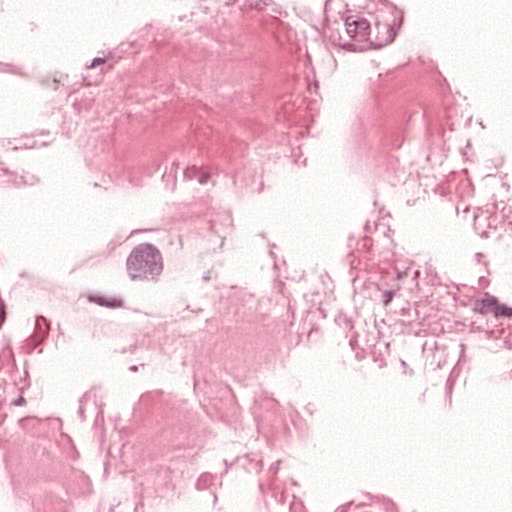
This is a crop of a whole-slide image: an H&E-stained breast-cancer sentinel lymph node section at roughly 40× magnification (the crop spans about 0.12 mm).
Tumour region outline (a closed clockwise path, crop pixels): (146, 226), (214, 229), (223, 242), (218, 266), (205, 287), (173, 291), (125, 284), (103, 274), (58, 276), (71, 255), (94, 246), (121, 229).
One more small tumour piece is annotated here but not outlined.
The annotated tumour makes up about 5% of the crop.